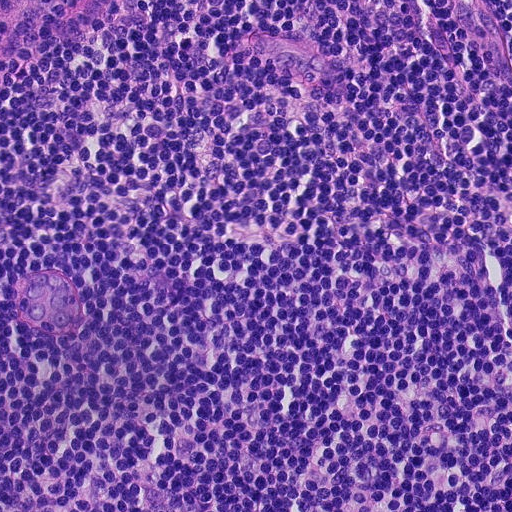
A 0.23-mm field of an H&E-stained sentinel lymph node from a breast-cancer patient (whole-slide image), shown at about 20×.